Question: 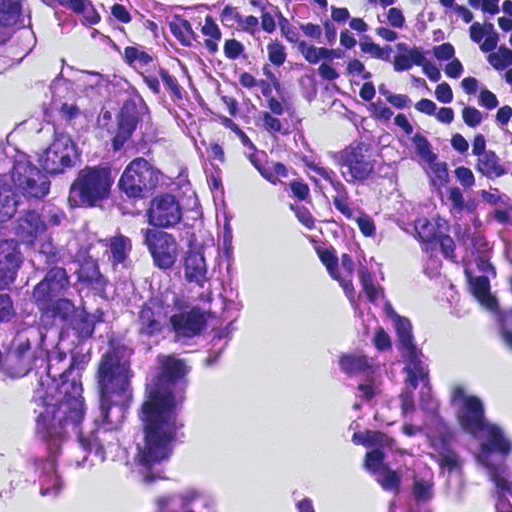
At roughly what magnification is this field shown?

Choices:
 (A) about 40×
 (B) about 5×
 (C) about 2.5×
 (D) about 10×
 (E) about 20×

Answer: (A) about 40×
This is a crop of a whole-slide image: an H&E-stained breast-cancer sentinel lymph node section at roughly 40× magnification (the crop spans about 0.12 mm).
Outlines of five tumour regions, largest first (closed clockwise paths, crop pixels): region 1: (37, 0), (77, 0), (132, 57), (165, 104), (211, 216), (223, 331), (196, 380), (170, 481), (221, 491), (220, 511), (134, 511), (142, 508), (116, 461), (32, 498), (36, 388), (0, 395), (0, 133), (58, 60), (125, 71), (92, 33); region 2: (265, 66), (324, 81), (370, 102), (436, 181), (474, 276), (392, 234), (358, 196); region 3: (0, 0), (31, 0), (44, 33), (21, 60), (0, 74); region 4: (293, 469), (324, 511), (293, 511); region 5: (155, 0), (228, 0), (228, 6), (176, 12).
About 35% of the image area is annotated as tumour.